A 0.93-mm field of an H&E-stained sentinel lymph node from a breast-cancer patient (whole-slide image), shown at about 5×.
Image:
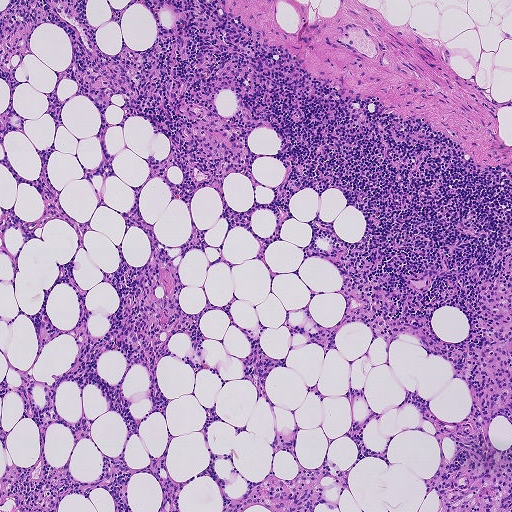
Question:
Is there metastatic carcinoma in this field?
Answer:
No: no metastatic tumour is outlined anywhere in this field.